Image:
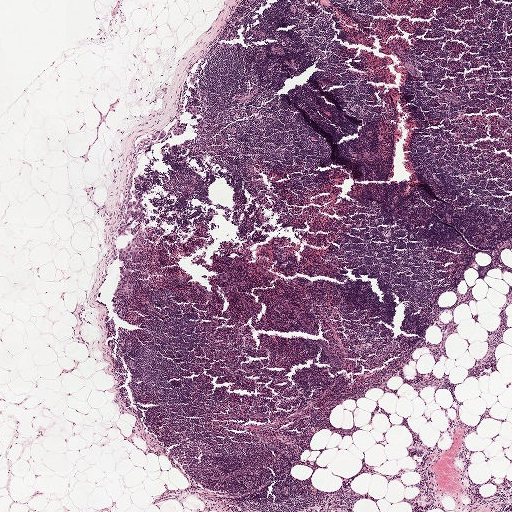
H&E-stained section of a sentinel lymph node (breast cancer), from a whole-slide image, viewed at about 2.5×: the field is about 2.0 mm across.
Question:
Where is the metastatic tumour in this field? Give each region's outline as (x, y) pixel points.
Answer:
Four metastatic tumour regions, each outlined as a closed clockwise path in crop pixels (x, y), largest first: region 1: (128, 189), (132, 195), (132, 199), (137, 204), (137, 208), (136, 209), (137, 213), (134, 216), (129, 218), (125, 230), (127, 232), (126, 235), (119, 236), (116, 234), (116, 230), (121, 215), (125, 209), (125, 203); region 2: (120, 266), (128, 268), (131, 273), (128, 280), (132, 284), (132, 291), (131, 294), (126, 296), (115, 296), (112, 294), (113, 289), (120, 280), (118, 273); region 3: (132, 238), (138, 239), (138, 259), (133, 262), (130, 259), (124, 262), (116, 260), (119, 249); region 4: (160, 130), (160, 132), (161, 130), (164, 130), (165, 132), (165, 136), (161, 139), (158, 140), (157, 140), (156, 138), (159, 134), (154, 139), (153, 139), (151, 138), (150, 137), (152, 134).
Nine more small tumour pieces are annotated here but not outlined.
Under 5% of this field is tumour.